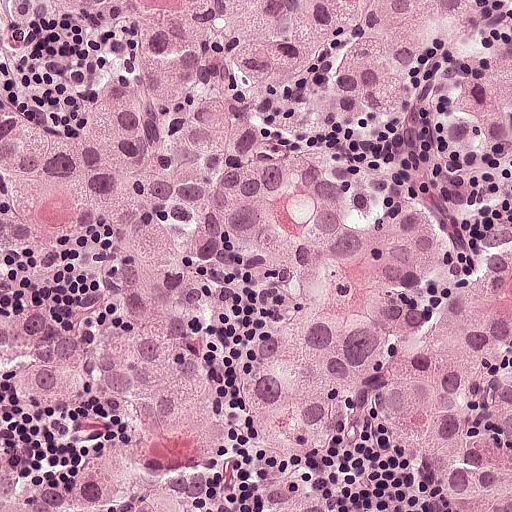
Lymph node section stained with H&E, from a whole-slide image of a breast-cancer sentinel node. Magnification about 20×, about 0.25 mm across the frame.
Metastatic tumour is annotated in this field.
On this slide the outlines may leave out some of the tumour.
Tumour region outline (a closed clockwise path, crop pixels): (0, 0), (511, 0), (511, 511), (443, 511), (458, 505), (368, 411), (316, 464), (340, 511), (0, 511).
About 95% of the image area is annotated as tumour.